Image:
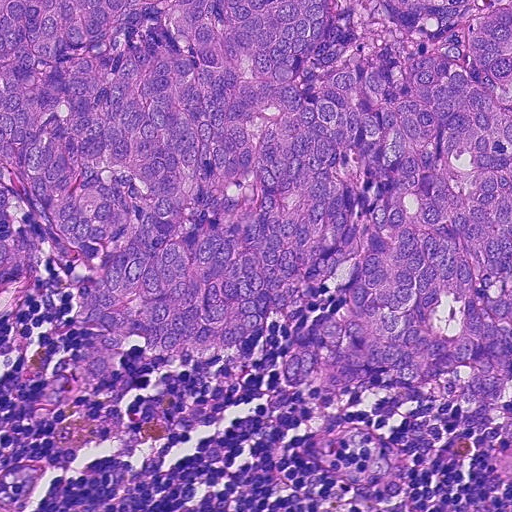
This is a crop of a whole-slide image: an H&E-stained breast-cancer sentinel lymph node section at roughly 20× magnification (the crop spans about 0.23 mm).
Question:
Is there metastatic carcinoma in this field?
Answer:
Yes.
Outlines of two tumour regions, largest first (closed clockwise paths, crop pixels): region 1: (0, 0), (511, 0), (511, 392), (488, 412), (455, 420), (390, 398), (287, 404), (270, 374), (284, 342), (346, 305), (326, 282), (228, 352), (160, 358), (128, 344), (118, 376), (42, 429), (30, 426), (37, 390), (88, 330), (78, 288), (37, 241), (28, 308), (0, 326); region 2: (511, 430), (511, 482), (498, 472), (494, 436).
About 75% of this field is tumour.

Image:
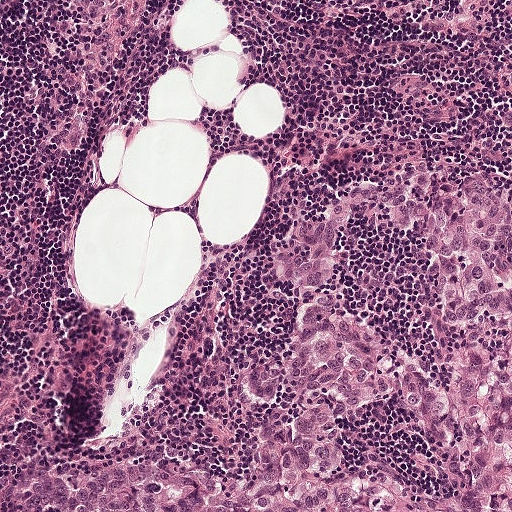
H&E-stained section of a sentinel lymph node (breast cancer), from a whole-slide image, viewed at about 10×: the field is about 0.5 mm across.
Question:
Is there metastatic carcinoma in this field?
Answer:
Yes.
Tumour region outline (a closed clockwise path, crop pixels): (511, 183), (511, 511), (19, 511), (51, 461), (183, 430), (192, 397), (246, 318), (251, 274), (317, 190).
The annotated tumour makes up about 40% of the crop.

Image:
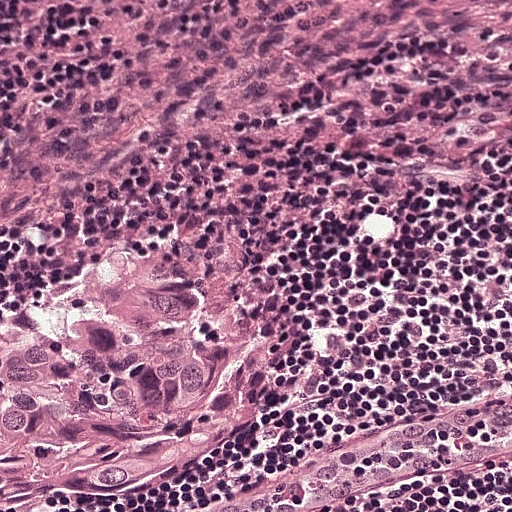
A 0.25-mm field of an H&E-stained sentinel lymph node from a breast-cancer patient (whole-slide image), shown at about 20×.
Question:
Is there metastatic carcinoma in this field?
Answer:
Yes.
One metastatic tumour region; its boundary, reduced to 12 corners and listed clockwise: (161, 216), (219, 222), (267, 374), (267, 404), (227, 448), (162, 486), (111, 496), (46, 493), (0, 508), (0, 287), (69, 282), (80, 252).
The annotated tumour makes up about 25% of the crop.

Image:
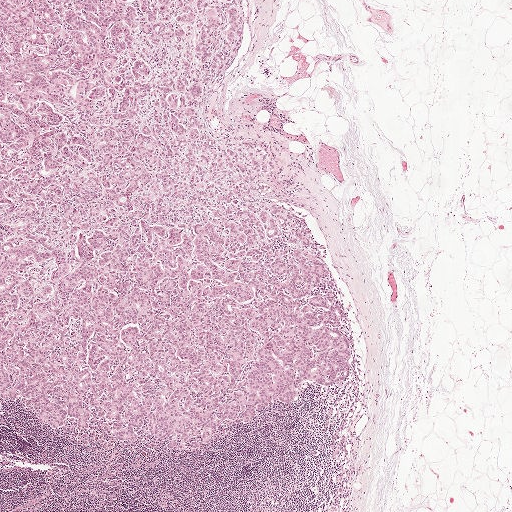
Lymph node section stained with H&E, from a whole-slide image of a breast-cancer sentinel node. Magnification about 2.5×, about 2.0 mm across the frame.
Question:
Is there metastatic carcinoma in this field?
Answer:
Yes.
Metastatic tumour outline, simplified to 24 points and listed clockwise in crop pixels (x, y): (0, 0), (232, 0), (239, 45), (204, 92), (203, 120), (215, 137), (257, 144), (269, 166), (255, 195), (302, 214), (348, 317), (343, 389), (302, 382), (291, 404), (244, 426), (224, 420), (210, 444), (179, 451), (166, 447), (174, 437), (118, 441), (102, 419), (54, 430), (0, 400).
About 45% of the image area is annotated as tumour.